Lymph node section stained with H&E, from a whole-slide image of a breast-cancer sentinel node. Magnification about 5×, about 1 mm across the frame.
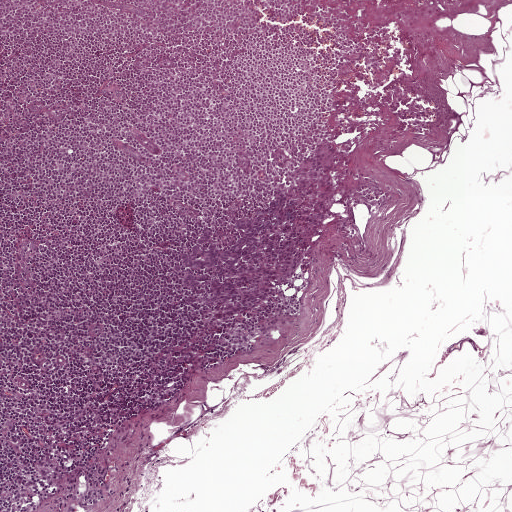
One metastatic tumour region; its boundary, reduced to 21 corners and listed clockwise: (322, 140), (337, 143), (340, 151), (338, 192), (323, 235), (314, 238), (307, 273), (300, 268), (285, 285), (286, 297), (245, 319), (215, 326), (207, 322), (183, 300), (169, 261), (213, 225), (220, 248), (236, 239), (233, 220), (272, 199), (286, 175).
About 5% of this field is tumour.